Question: 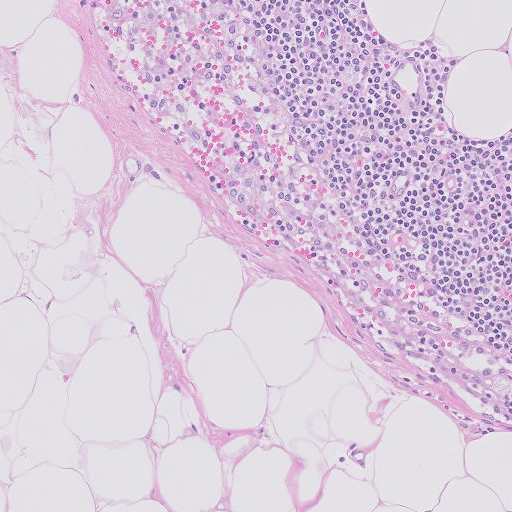
Which magnification is this H&E lymph node field most likely shown at?

Choices:
 (A) about 5×
 (B) about 40×
 (C) about 20×
 (D) about 2.5×
 (E) about 10×

Answer: (E) about 10×
This is a crop of a whole-slide image: an H&E-stained breast-cancer sentinel lymph node section at roughly 10× magnification (the crop spans about 0.51 mm).